Image:
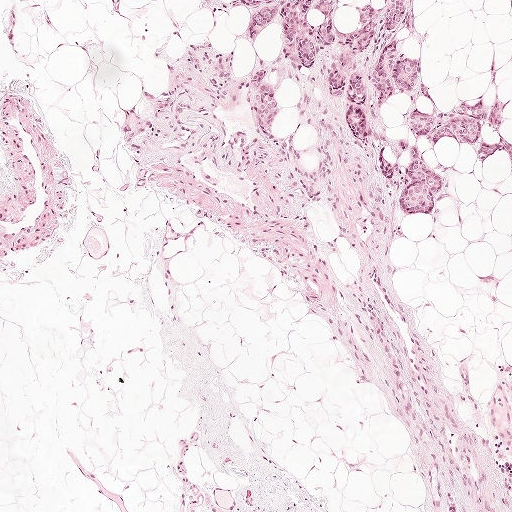
H&E-stained section of a sentinel lymph node (breast cancer), from a whole-slide image, viewed at about 5×: the field is about 1 mm across.
Question:
Is there metastatic carcinoma in this field?
Answer:
Yes.
Outlines of two tumour regions, largest first (closed clockwise paths, crop pixels): region 1: (200, 0), (340, 0), (338, 28), (356, 30), (357, 5), (417, 0), (399, 47), (417, 57), (433, 96), (390, 99), (388, 136), (415, 141), (404, 113), (417, 107), (498, 95), (504, 122), (487, 124), (481, 137), (511, 140), (511, 175), (506, 155), (428, 146), (445, 173), (444, 198), (427, 214), (405, 214), (333, 108), (291, 76), (276, 87), (274, 128), (249, 129), (253, 49), (237, 38), (242, 11), (210, 11); region 2: (511, 461), (511, 511), (486, 511), (485, 492), (487, 480).
Tumour covers about 10% of the frame.